This is a crop of a whole-slide image: an H&E-stained breast-cancer sentinel lymph node section at roughly 20× magnification (the crop spans about 0.25 mm).
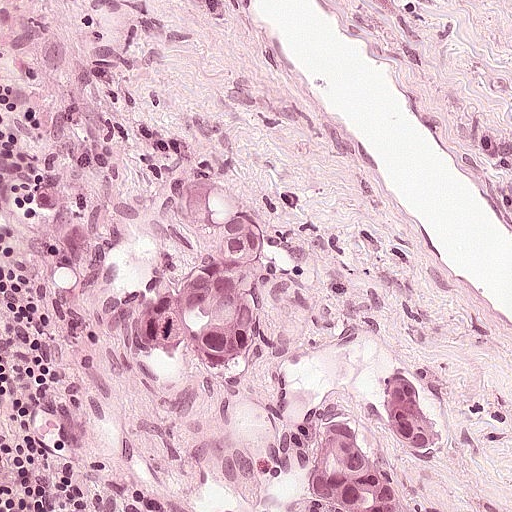
Three metastatic tumour regions, each outlined as a closed clockwise path in crop pixels (x, y), largest first: region 1: (224, 200), (250, 200), (260, 218), (258, 288), (248, 325), (237, 336), (200, 349), (160, 346), (133, 334), (118, 314), (126, 286), (154, 269), (190, 234), (206, 210); region 2: (335, 398), (352, 404), (366, 425), (371, 440), (380, 446), (390, 460), (391, 492), (389, 502), (375, 510), (358, 510), (327, 490), (298, 480), (298, 460), (308, 412), (314, 404); region 3: (389, 344), (404, 358), (414, 383), (421, 392), (422, 400), (432, 414), (432, 435), (429, 446), (423, 449), (414, 449), (396, 438), (376, 410), (373, 402), (374, 362), (383, 348).
About 10% of the image area is annotated as tumour.